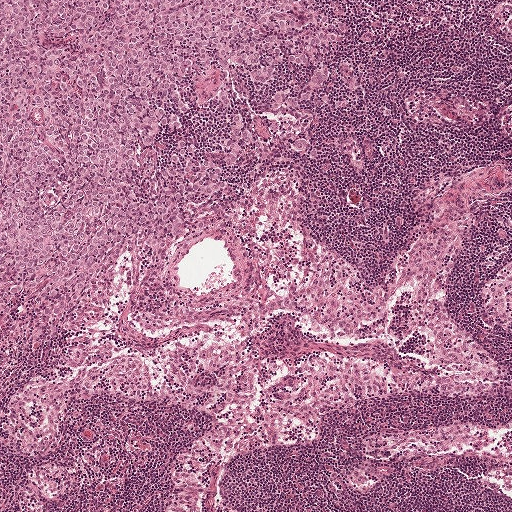
A 1-mm field of an H&E-stained sentinel lymph node from a breast-cancer patient (whole-slide image), shown at about 5×.
Question: Which parts of this field are metastatic tumour? Answer with the outline of each region, in pixels.
Answer: Boundaries of two metastatic tumour regions, simplified and listed clockwise, largest first: region 1: (0, 0), (314, 0), (271, 22), (338, 26), (338, 46), (313, 54), (323, 93), (282, 108), (271, 94), (305, 70), (261, 86), (193, 70), (178, 132), (134, 161), (163, 164), (186, 138), (226, 180), (167, 253), (111, 250), (55, 341), (26, 342), (28, 291), (0, 313); region 2: (217, 89), (226, 92), (230, 100), (227, 109), (243, 118), (242, 129), (248, 130), (252, 137), (252, 144), (246, 149), (242, 161), (232, 165), (224, 164), (221, 161), (221, 150), (228, 129), (228, 122), (226, 114), (213, 104).
About 25% of this field is tumour.